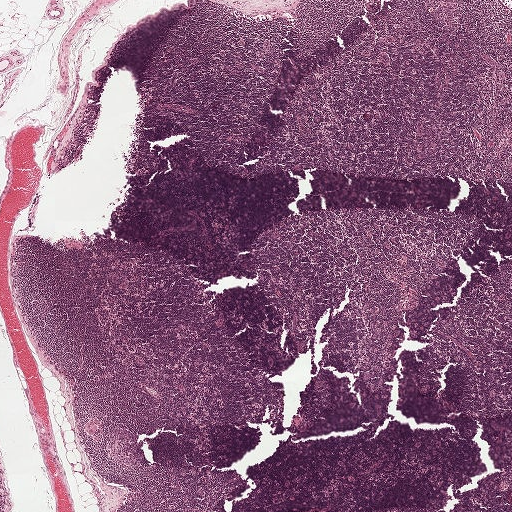
Lymph node section stained with H&E, from a whole-slide image of a breast-cancer sentinel node. Magnification about 2.5×, about 2.0 mm across the frame.